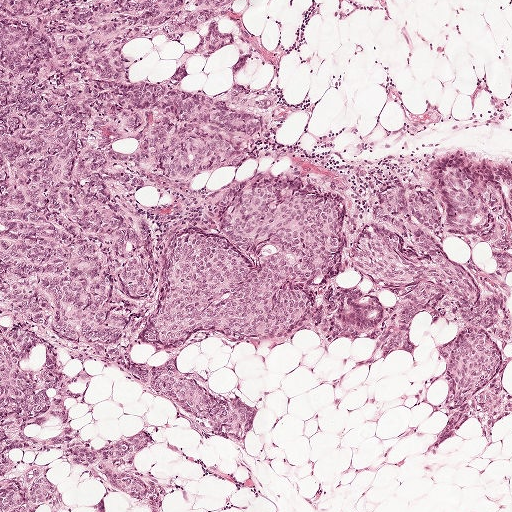
H&E-stained section of a sentinel lymph node (breast cancer), from a whole-slide image, viewed at about 5×: the field is about 1 mm across.
Metastatic tumour is annotated in this field.
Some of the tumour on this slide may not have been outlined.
Tumour region outline (a closed clockwise path, crop pixels): (0, 0), (353, 0), (282, 31), (194, 50), (173, 74), (290, 76), (336, 111), (352, 148), (511, 167), (506, 434), (488, 455), (453, 455), (416, 407), (410, 362), (344, 359), (293, 383), (248, 442), (208, 461), (154, 509), (0, 511).
The annotated tumour makes up about 75% of the crop.